Question: 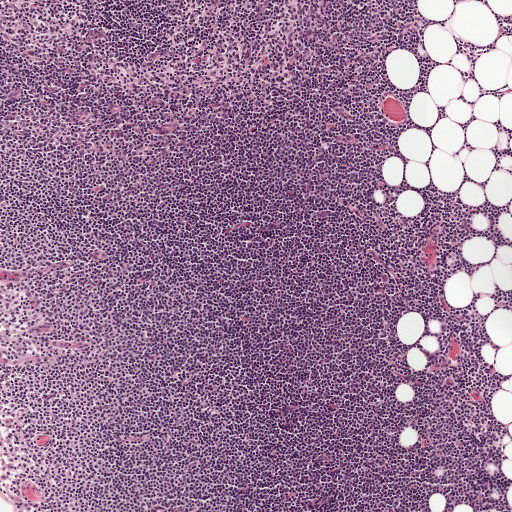
About what magnification does this crop show?

Choices:
 (A) about 2.5×
 (B) about 10×
 (C) about 20×
 (D) about 40×
 (E) about 5×

Answer: (E) about 5×
A 1-mm field of an H&E-stained sentinel lymph node from a breast-cancer patient (whole-slide image), shown at about 5×.